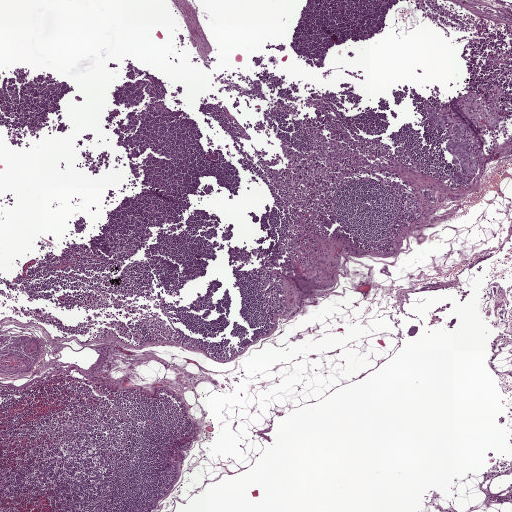
A 2.0-mm field of an H&E-stained sentinel lymph node from a breast-cancer patient (whole-slide image), shown at about 2.5×.
Outlines of three tumour regions, largest first (closed clockwise paths, crop pixels): region 1: (489, 82), (496, 83), (505, 92), (506, 98), (500, 127), (495, 130), (487, 128), (480, 168), (474, 179), (469, 180), (462, 174), (459, 166), (453, 165), (449, 153), (444, 151), (445, 129), (428, 124), (423, 106), (427, 98), (434, 107), (439, 102); region 2: (484, 7), (493, 8), (497, 11), (493, 14), (482, 12); region 3: (75, 423), (81, 425), (82, 428), (81, 430), (77, 427), (72, 426), (70, 429), (65, 430), (62, 429), (64, 426), (67, 425), (70, 424).
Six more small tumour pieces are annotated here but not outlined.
Under 5% of this field is tumour.